Question: 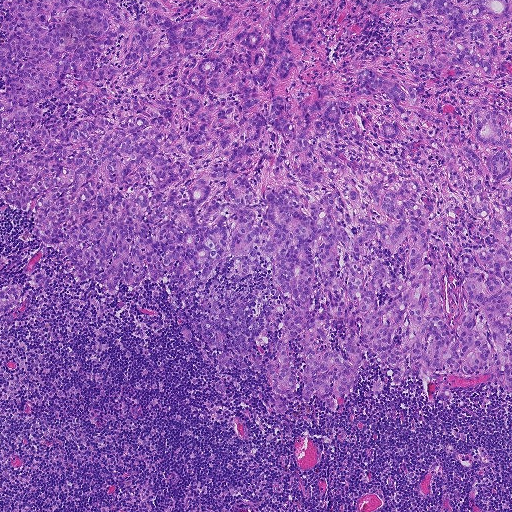
H&E-stained section of a sentinel lymph node (breast cancer), from a whole-slide image, viewed at about 5×: the field is about 0.93 mm across.
About how much of this crop is taken up by metastatic carcinoma?

Choices:
 (A) none: no tumour is outlined
 (B) about 10% to 20%
 (C) about 25% to 45%
 (D) about 5% or less
 (E) about 50% or more

Answer: (E) about 50% or more
About 65% of the field is tumour.
Two metastatic tumour regions, each outlined as a closed clockwise path in crop pixels (x, y), largest first: region 1: (511, 0), (511, 399), (492, 383), (432, 401), (416, 376), (381, 376), (375, 399), (364, 360), (337, 414), (304, 404), (300, 378), (278, 414), (267, 360), (216, 366), (180, 333), (204, 317), (199, 279), (110, 296), (74, 282), (34, 207), (0, 197), (0, 5); region 2: (10, 282), (20, 283), (22, 293), (20, 303), (14, 312), (6, 316), (0, 316), (0, 289).